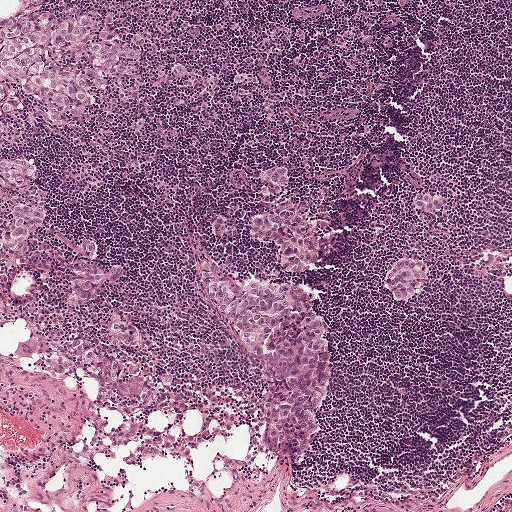
This is a crop of a whole-slide image: an H&E-stained breast-cancer sentinel lymph node section at roughly 5× magnification (the crop spans about 1 mm).
Outlines of the eight largest metastatic tumour regions, each a closed clockwise path in crop pixels (x, y), largest first: region 1: (212, 259), (218, 276), (230, 282), (295, 280), (305, 282), (313, 292), (313, 306), (325, 323), (331, 363), (328, 386), (316, 409), (319, 431), (298, 454), (289, 449), (274, 452), (269, 446), (261, 358), (241, 343), (209, 299), (197, 272), (198, 260); region 2: (19, 0), (46, 0), (47, 9), (64, 16), (90, 11), (104, 15), (117, 30), (146, 36), (140, 56), (107, 79), (80, 122), (52, 125), (43, 118), (36, 102), (26, 95), (19, 110), (0, 120), (0, 17), (17, 13); region 3: (285, 202), (294, 203), (298, 212), (312, 221), (319, 238), (319, 252), (315, 264), (302, 273), (286, 269), (272, 243), (254, 238), (249, 231), (249, 221), (254, 214), (272, 211); region 4: (17, 156), (26, 159), (39, 170), (37, 177), (34, 178), (32, 175), (29, 182), (32, 187), (43, 192), (45, 218), (41, 224), (32, 227), (30, 236), (21, 240), (17, 247), (10, 248), (4, 240), (12, 221), (17, 195), (12, 191), (0, 188), (0, 159); region 5: (90, 237), (96, 242), (94, 260), (96, 265), (105, 269), (113, 263), (118, 263), (121, 266), (123, 273), (117, 279), (98, 282), (91, 298), (73, 302), (68, 290), (73, 277), (80, 274), (71, 267), (70, 263), (74, 258), (81, 258), (77, 249), (78, 241), (80, 238); region 6: (78, 337), (98, 353), (109, 355), (120, 360), (121, 366), (117, 376), (109, 382), (102, 381), (94, 368), (86, 362), (56, 372), (55, 362), (58, 351), (51, 345), (51, 340), (62, 341); region 7: (403, 258), (422, 260), (426, 264), (427, 273), (425, 281), (416, 289), (413, 296), (407, 299), (401, 299), (390, 294), (384, 282), (392, 265); region 8: (270, 165), (281, 165), (288, 168), (289, 183), (271, 199), (265, 199), (261, 181), (263, 169).
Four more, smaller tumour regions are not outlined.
The annotated tumour makes up about 15% of the crop.